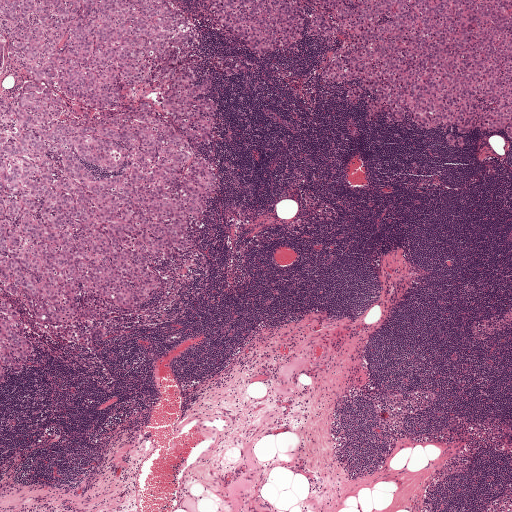
H&E-stained section of a sentinel lymph node (breast cancer), from a whole-slide image, viewed at about 2.5×: the field is about 2.0 mm across.
Two metastatic tumour regions, each outlined as a closed clockwise path in crop pixels (x, y), largest first: region 1: (0, 0), (178, 0), (213, 70), (222, 139), (199, 146), (221, 191), (187, 257), (157, 270), (163, 287), (145, 305), (120, 311), (81, 292), (80, 321), (55, 327), (13, 298), (38, 366), (2, 386); region 2: (196, 0), (511, 0), (511, 140), (480, 135), (463, 150), (408, 127), (374, 126), (364, 107), (355, 117), (347, 109), (341, 86), (330, 90), (321, 81), (341, 41), (304, 38), (294, 55), (259, 56).
About 35% of this field is tumour.